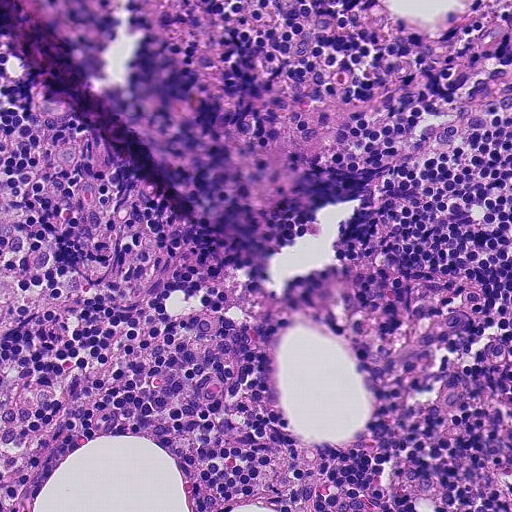
Lymph node section stained with H&E, from a whole-slide image of a breast-cancer sentinel node. Magnification about 20×, about 0.23 mm across the frame.